Image:
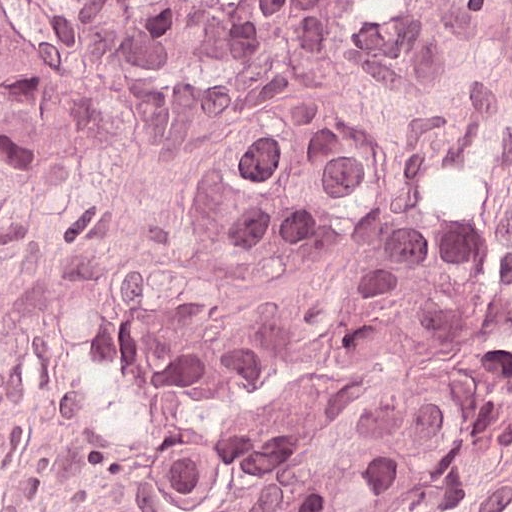
This is a crop of a whole-slide image: an H&E-stained breast-cancer sentinel lymph node section at roughly 40× magnification (the crop spans about 0.12 mm).
Question:
Outline the metastatic carcinoma in this image, as closed paths of (x, y) pixel coordinates.
Answer:
Outlines of three tumour regions, largest first (closed clockwise paths, crop pixels): region 1: (304, 47), (416, 167), (469, 196), (485, 228), (481, 277), (495, 338), (489, 385), (463, 432), (426, 442), (400, 511), (204, 511), (165, 479), (163, 457), (139, 428), (163, 371), (179, 361), (120, 320), (118, 251), (171, 202), (167, 171), (222, 85); region 2: (110, 0), (360, 0), (348, 26), (328, 37), (283, 41), (246, 31), (206, 51), (173, 58), (144, 49); region 3: (0, 0), (42, 0), (48, 20), (49, 118), (42, 141), (8, 188), (1, 214).
About 55% of this field is tumour.

Image:
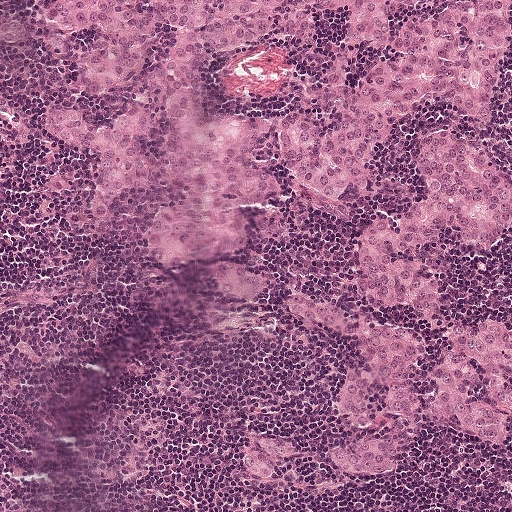
H&E-stained section of a sentinel lymph node (breast cancer), from a whole-slide image, viewed at about 10×: the field is about 0.5 mm across.
Question:
Outline the metastatic carcinoma in this image, as closed paths of (x, y) pixel coordinates.
Answer:
Boundaries of three metastatic tumour regions, simplified and listed clockwise, largest first: region 1: (511, 0), (465, 137), (511, 176), (506, 238), (380, 260), (439, 266), (434, 324), (354, 289), (355, 231), (418, 198), (444, 112), (420, 103), (346, 198), (281, 172), (331, 14), (201, 77), (199, 106), (258, 120), (286, 222), (235, 259), (264, 298), (230, 304), (134, 242), (175, 194), (158, 120), (94, 223), (92, 166), (32, 112), (122, 115), (172, 25), (122, 84), (77, 90), (102, 43), (38, 3); region 2: (285, 296), (306, 296), (366, 328), (401, 324), (426, 342), (423, 364), (408, 378), (414, 438), (396, 464), (359, 476), (322, 458), (333, 444), (368, 440), (390, 420), (378, 385), (362, 392), (371, 420), (363, 431), (336, 415), (338, 384), (365, 362), (350, 344), (288, 316); region 3: (489, 317), (500, 317), (511, 328), (511, 422), (506, 428), (500, 451), (497, 451), (476, 436), (456, 429), (454, 421), (434, 411), (430, 401), (434, 386), (424, 372), (442, 361), (442, 346), (449, 338), (448, 322), (464, 330).
About 40% of this field is tumour.

Image:
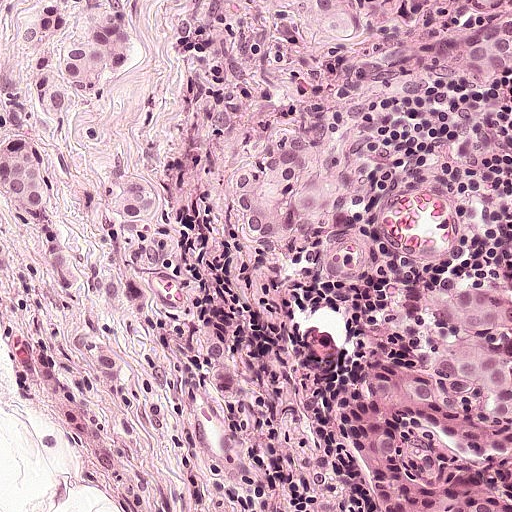
A 0.25-mm field of an H&E-stained sentinel lymph node from a breast-cancer patient (whole-slide image), shown at about 20×.
Question:
Outline the metastatic carcinoma in this image, as closed paths of (x, y) pixel coordinates.
Answer:
Metastatic tumour outline, simplified to 13 points and listed clockwise in crop pixels (x, y): (0, 0), (511, 0), (511, 80), (398, 145), (375, 196), (406, 260), (448, 283), (511, 297), (511, 511), (169, 511), (129, 444), (30, 352), (0, 304).
Tumour covers about 85% of the frame.

Image:
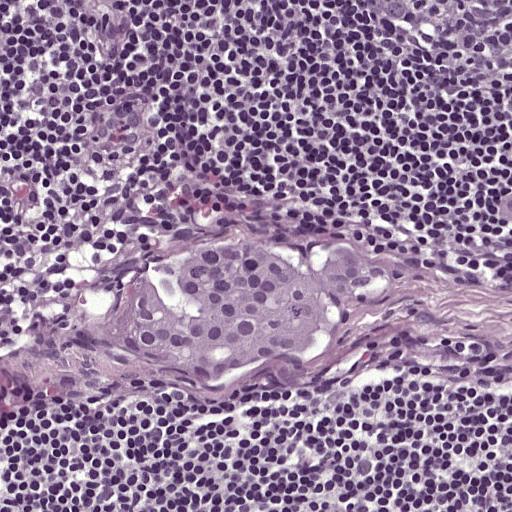
A 0.25-mm field of an H&E-stained sentinel lymph node from a breast-cancer patient (whole-slide image), shown at about 20×.
Question:
Outline the metastatic carcinoma in this image, as closed paths of (x, y) pixel coordinates.
Answer:
Tumour region outline (a closed clockwise path, crop pixels): (215, 244), (290, 254), (350, 244), (404, 266), (410, 282), (367, 316), (325, 336), (312, 362), (253, 366), (200, 389), (68, 344), (69, 331), (146, 268).
About 10% of this field is tumour.